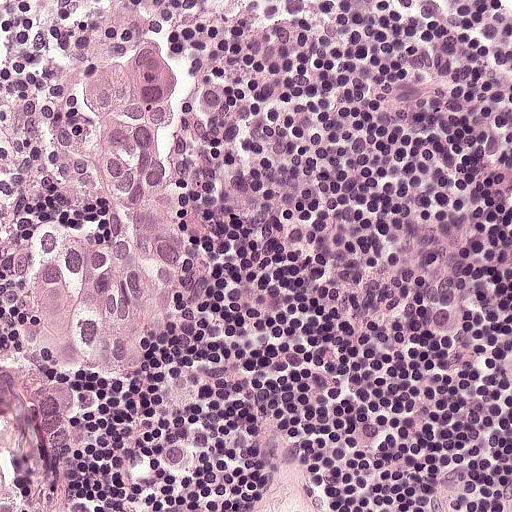
Lymph node section stained with H&E, from a whole-slide image of a breast-cancer sentinel node. Magnification about 20×, about 0.25 mm across the frame.
Metastatic tumour outline, simplified to 16 points and listed clockwise in crop pixels (x, y): (152, 32), (175, 46), (185, 72), (162, 136), (178, 310), (150, 374), (81, 404), (89, 468), (64, 511), (0, 511), (0, 362), (22, 340), (44, 202), (67, 184), (60, 120), (70, 70).
About 20% of the image area is annotated as tumour.